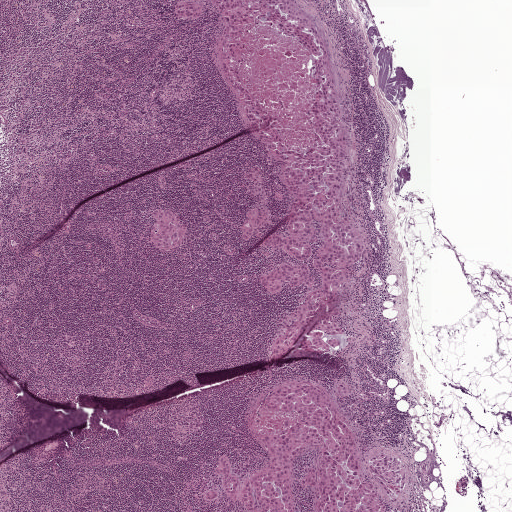
A 2.0-mm field of an H&E-stained sentinel lymph node from a breast-cancer patient (whole-slide image), shown at about 2.5×.
Boundaries of five metastatic tumour regions, simplified and listed clockwise, largest first: region 1: (212, 0), (297, 0), (326, 31), (350, 144), (344, 198), (366, 243), (341, 298), (351, 347), (272, 362), (279, 321), (310, 290), (286, 282), (268, 295), (259, 277), (285, 261), (309, 263), (313, 285), (321, 283), (309, 262), (259, 239), (288, 234), (291, 199), (217, 61), (222, 26); region 2: (308, 378), (334, 394), (344, 378), (351, 391), (338, 408), (362, 447), (397, 455), (411, 472), (404, 501), (386, 511), (310, 511), (298, 480), (320, 459), (312, 447), (295, 460), (294, 511), (201, 498), (223, 483), (217, 456), (249, 480), (266, 466), (246, 418), (253, 396), (278, 381); region 3: (159, 210), (171, 210), (177, 212), (187, 228), (187, 241), (184, 246), (173, 252), (167, 252), (155, 249), (152, 244), (149, 232); region 4: (255, 166), (259, 166), (262, 176), (267, 206), (270, 215), (268, 221), (259, 229), (263, 235), (259, 237), (254, 235), (246, 241), (242, 237), (242, 231), (250, 222), (247, 216), (256, 201), (247, 194), (250, 182), (245, 179), (245, 173); region 5: (189, 0), (198, 1), (203, 5), (203, 11), (200, 16), (194, 19), (182, 18), (176, 15), (173, 9), (174, 3).
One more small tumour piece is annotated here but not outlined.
Tumour covers about 20% of the frame.